Image:
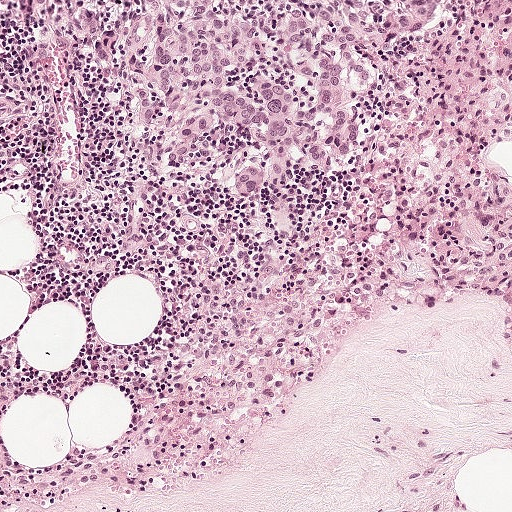
A 0.5-mm field of an H&E-stained sentinel lymph node from a breast-cancer patient (whole-slide image), shown at about 10×.
Question:
Which parts of this field are metastatic tumour? Answer with the outline of each region, in pixels.
Answer:
The outlined metastatic tumour's edge, as a closed clockwise path of 15 points: (32, 0), (441, 0), (431, 26), (383, 38), (353, 158), (323, 166), (310, 140), (296, 154), (285, 191), (264, 201), (164, 174), (116, 100), (117, 86), (72, 36), (40, 20).
About 20% of the image area is annotated as tumour.